Question: 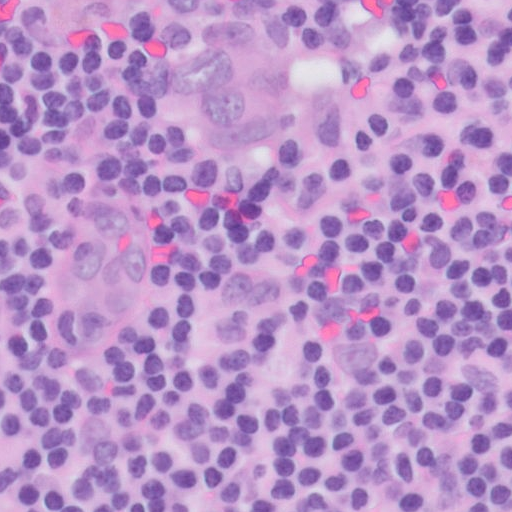
About what magnification does this crop show?

Choices:
 (A) about 5×
 (B) about 40×
 (C) about 2.5×
 (D) about 20×
 (E) about 10×

Answer: (B) about 40×
H&E-stained section of a sentinel lymph node (breast cancer), from a whole-slide image, viewed at about 40×: the field is about 0.13 mm across.
Metastatic tumour outline, simplified to 10 points and listed clockwise in crop pixels (x, y): (228, 15), (256, 30), (269, 68), (274, 108), (261, 147), (222, 151), (185, 134), (159, 102), (161, 62), (192, 36).
About 5% of the image area is annotated as tumour.